Question: 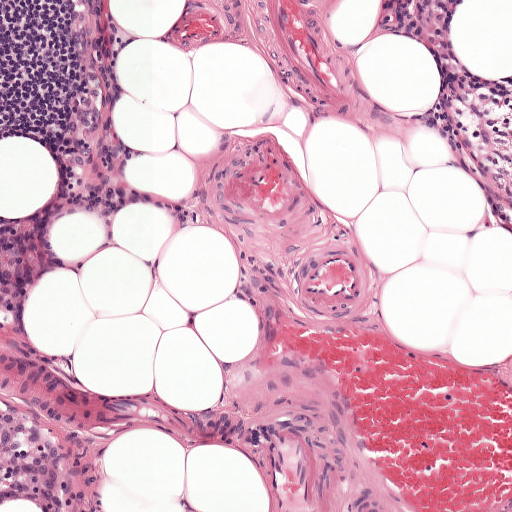
At roughly what magnification is this field shown?

Choices:
 (A) about 5×
 (B) about 10×
 (C) about 20×
 (D) about 2.5×
 (E) about 40×

Answer: (B) about 10×
This is a crop of a whole-slide image: an H&E-stained breast-cancer sentinel lymph node section at roughly 10× magnification (the crop spans about 0.5 mm).